Image:
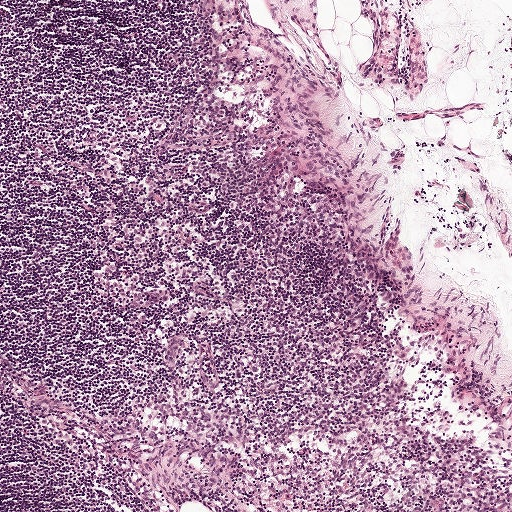
H&E-stained section of a sentinel lymph node (breast cancer), from a whole-slide image, viewed at about 5×: the field is about 1 mm across.
Question:
Is any metastatic breast cancer visible in this crop?
Answer:
No, this field holds no outlined metastasis.